Lymph node section stained with H&E, from a whole-slide image of a breast-cancer sentinel node. Magnification about 10×, about 0.5 mm across the frame.
Question: 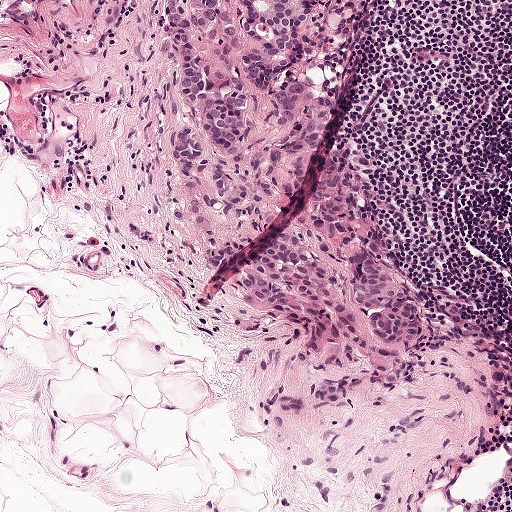
Roughly what share of this field is metastatic tumour?

Choices:
 (A) about 25% to 45%
 (B) about 5% or less
 (C) about 50% or more
 (D) about 10% to 20%
 (E) none: no tumour is outlined

Answer: (D) about 10% to 20%
About 20% of the field is tumour.
One metastatic tumour region; its boundary, reduced to 23 corners and listed clockwise: (324, 0), (303, 52), (303, 108), (350, 171), (426, 312), (429, 332), (418, 346), (385, 350), (353, 322), (348, 355), (332, 353), (255, 312), (171, 234), (178, 183), (223, 184), (244, 165), (238, 164), (212, 182), (165, 161), (182, 110), (169, 50), (156, 42), (172, 1).